Image:
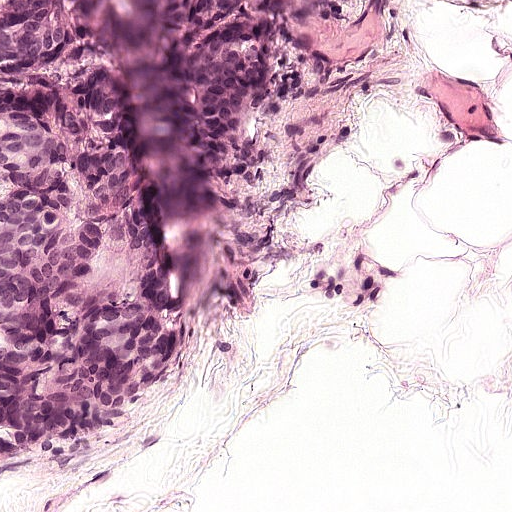
Lymph node section stained with H&E, from a whole-slide image of a breast-cancer sentinel node. Magnification about 20×, about 0.25 mm across the frame.
Question:
Describe where the metastatic carcinoma lies in this crop.
Answer:
Tumour region outline (a closed clockwise path, crop pixels): (0, 0), (38, 0), (80, 72), (136, 222), (150, 276), (150, 332), (129, 389), (86, 434), (3, 460).
Tumour covers about 20% of the frame.